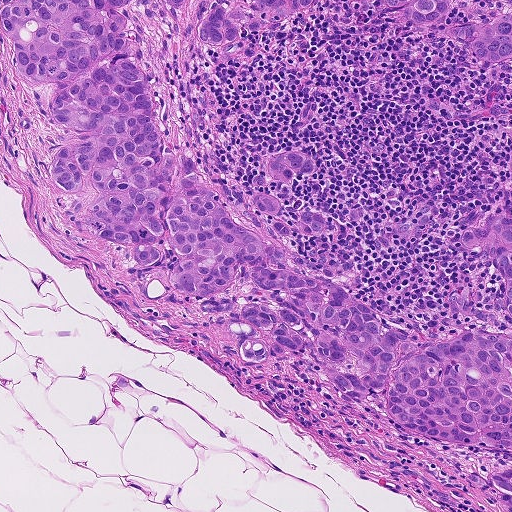
This is a crop of a whole-slide image: an H&E-stained breast-cancer sentinel lymph node section at roughly 10× magnification (the crop spans about 0.46 mm).
Question: Does this lymph node field contain metastatic tumour?
Answer: Yes.
Boundaries of seven metastatic tumour regions, simplified and listed clockwise, largest first: region 1: (2, 0), (132, 0), (121, 10), (152, 74), (163, 152), (198, 156), (240, 215), (250, 194), (270, 187), (263, 165), (278, 148), (301, 148), (316, 172), (270, 194), (286, 198), (286, 220), (324, 207), (342, 221), (340, 232), (278, 241), (295, 257), (394, 326), (511, 334), (511, 455), (397, 430), (382, 392), (335, 394), (308, 356), (243, 364), (220, 325), (166, 282), (170, 256), (128, 268), (114, 247), (72, 227), (47, 162), (67, 131), (46, 119), (60, 88), (18, 73); region 2: (210, 0), (316, 0), (303, 15), (241, 43), (235, 55), (218, 57), (204, 51), (190, 39); region 3: (511, 131), (511, 318), (509, 317), (503, 295), (500, 271), (481, 256), (459, 249), (452, 234), (469, 219), (491, 210), (502, 190), (505, 143); region 4: (511, 10), (511, 60), (501, 64), (476, 67), (446, 34), (452, 27), (498, 17); region 5: (382, 0), (454, 0), (454, 14), (439, 30), (416, 31), (402, 14); region 6: (511, 467), (511, 511), (509, 511), (488, 484), (487, 472); region 7: (158, 0), (188, 0), (183, 9), (158, 4).
Tumour covers about 35% of the frame.